Question: 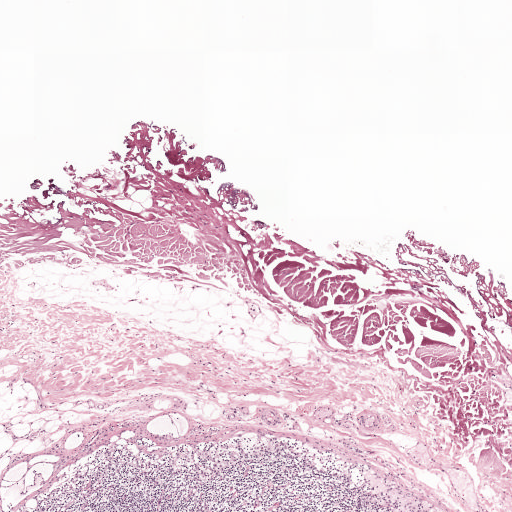
At roughly what magnification is this field shown?

Choices:
 (A) about 20×
 (B) about 5×
 (C) about 10×
 (D) about 40×
 (E) about 2.5×

Answer: (E) about 2.5×
Lymph node section stained with H&E, from a whole-slide image of a breast-cancer sentinel node. Magnification about 2.5×, about 2.0 mm across the frame.